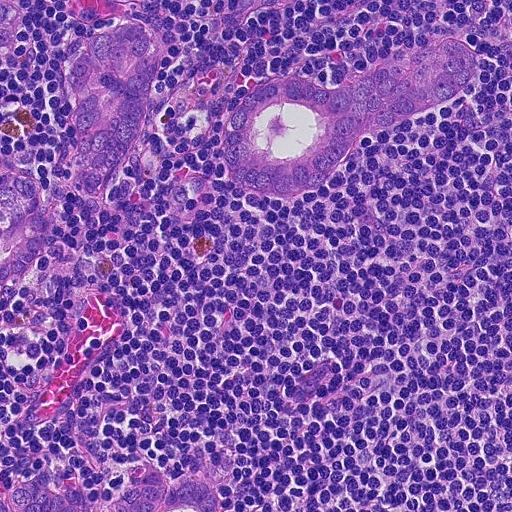
Lymph node section stained with H&E, from a whole-slide image of a breast-cancer sentinel node. Magnification about 20×, about 0.23 mm across the frame.
Question: Where is the metastatic tumour in this field?
Answer: Outlines of five tumour regions, largest first (closed clockwise paths, crop pixels): region 1: (447, 38), (469, 46), (477, 68), (469, 88), (449, 103), (360, 139), (331, 177), (289, 198), (244, 186), (229, 168), (220, 147), (223, 124), (236, 104), (282, 75), (326, 87); region 2: (133, 16), (156, 24), (162, 47), (147, 116), (104, 199), (77, 189), (60, 172), (68, 148), (68, 40), (114, 30); region 3: (134, 463), (159, 466), (174, 482), (198, 478), (218, 494), (221, 511), (0, 511), (0, 495), (5, 496), (20, 477), (44, 478), (62, 495), (80, 486), (94, 506), (130, 488); region 4: (21, 162), (46, 203), (46, 226), (0, 303), (0, 165); region 5: (0, 0), (10, 3), (18, 24), (9, 46), (0, 49).
About 15% of the image area is annotated as tumour.